A 1-mm field of an H&E-stained sentinel lymph node from a breast-cancer patient (whole-slide image), shown at about 5×.
Question: 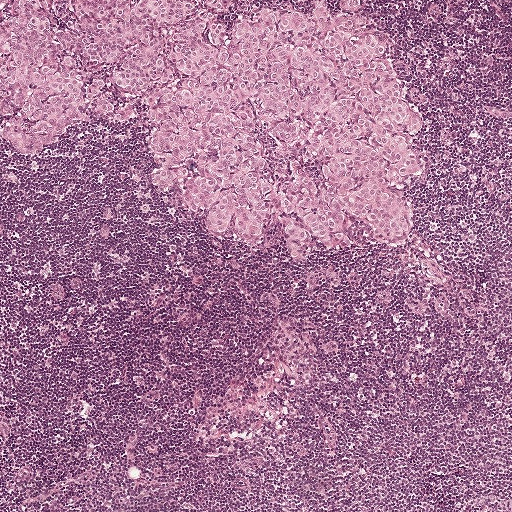
About how much of this crop is taken up by metastatic carcinoma?

Choices:
 (A) about 50% or more
 (B) about 5% or less
 (C) about 25% to 45%
 (D) about 10% to 20%
 (E) none: no tumour is outlined

Answer: (C) about 25% to 45%
About 30% of the field is tumour.
Metastatic tumour outline, simplified to 18 points and listed clockwise in crop pixels (x, y): (0, 0), (364, 0), (363, 25), (379, 35), (420, 121), (414, 235), (298, 261), (279, 255), (273, 218), (256, 243), (208, 231), (148, 190), (144, 105), (123, 122), (78, 125), (32, 155), (10, 150), (0, 132).